This is a crop of a whole-slide image: an H&E-stained breast-cancer sentinel lymph node section at roughly 10× magnification (the crop spans about 0.5 mm).
Image:
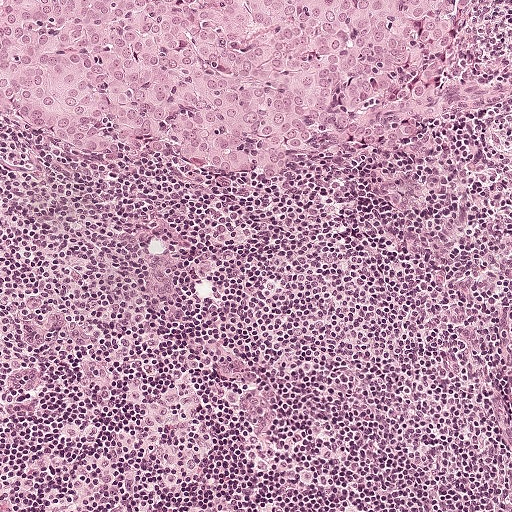
Question:
Is any metastatic breast cancer visible in this crop?
Answer:
Yes.
The outlined metastatic tumour's edge, as a closed clockwise path of 7 points: (0, 0), (505, 0), (455, 94), (328, 177), (253, 187), (102, 168), (5, 131).
The annotated tumour makes up about 30% of the crop.